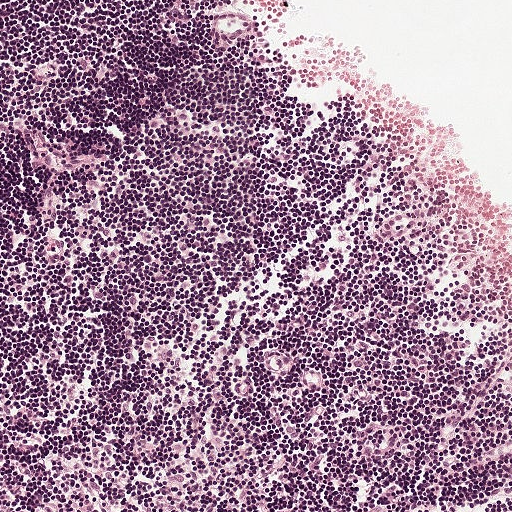
Lymph node section stained with H&E, from a whole-slide image of a breast-cancer sentinel node. Magnification about 10×, about 0.5 mm across the frame.
Question: Does this lymph node field contain metastatic tumour?
Answer: No: no metastatic tumour is outlined anywhere in this field.